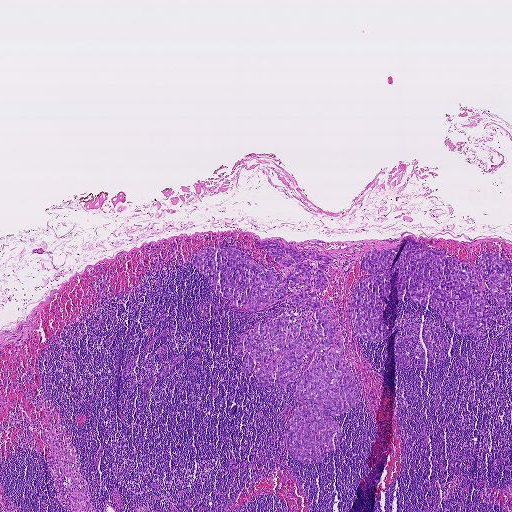
H&E-stained section of a sentinel lymph node (breast cancer), from a whole-slide image, viewed at about 2.5×: the field is about 1.9 mm across.
Question: Is there metastatic carcinoma in this field?
Answer: Yes.
Boundaries of two metastatic tumour regions, simplified and listed clockwise, largest first: region 1: (256, 239), (280, 239), (295, 251), (314, 249), (332, 260), (324, 271), (328, 284), (318, 293), (338, 312), (359, 401), (332, 417), (342, 440), (320, 463), (294, 460), (283, 444), (286, 424), (303, 404), (293, 396), (298, 377), (280, 388), (261, 386), (254, 368), (243, 373), (245, 354), (230, 352), (248, 327), (288, 312), (312, 312), (284, 299), (259, 310), (239, 308), (191, 264), (210, 246), (237, 249), (283, 278), (295, 264), (277, 264), (255, 245); region 2: (407, 236), (473, 267), (476, 257), (493, 251), (511, 264), (508, 304), (484, 297), (502, 324), (478, 335), (458, 334), (436, 310), (398, 300), (385, 301), (389, 338), (369, 342), (356, 336), (350, 297), (355, 284), (379, 274), (361, 270), (364, 253).
About 10% of the image area is annotated as tumour.

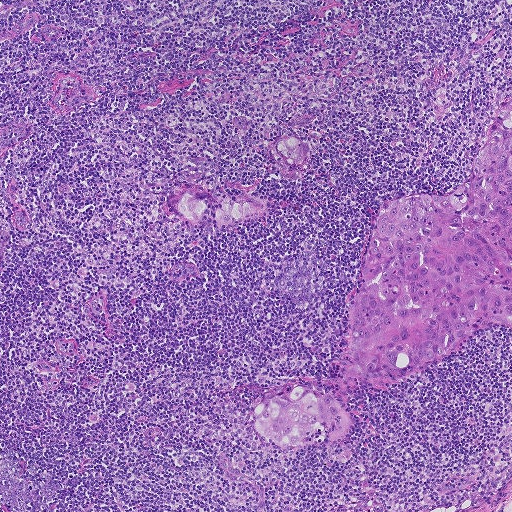
A 0.93-mm field of an H&E-stained sentinel lymph node from a breast-cancer patient (whole-slide image), shown at about 5×.
Question: Is there metastatic carcinoma in this field?
Answer: Yes.
Outlines of five tumour regions, largest first (closed clockwise paths, crop pixels): region 1: (511, 98), (511, 329), (497, 325), (472, 335), (452, 353), (388, 385), (347, 377), (352, 300), (383, 205), (407, 194), (457, 189); region 2: (286, 383), (303, 385), (336, 399), (347, 414), (350, 431), (336, 442), (338, 451), (346, 448), (354, 450), (352, 459), (344, 461), (336, 460), (326, 445), (328, 436), (323, 429), (315, 431), (301, 443), (293, 447), (268, 440), (254, 428), (251, 411), (260, 396); region 3: (187, 184), (201, 186), (208, 190), (209, 196), (207, 211), (198, 220), (192, 221), (184, 220), (171, 204), (172, 197), (175, 191); region 4: (225, 194), (232, 194), (238, 198), (245, 196), (258, 198), (264, 202), (264, 209), (258, 214), (238, 220), (226, 227), (220, 224), (215, 212); region 5: (290, 135), (299, 137), (306, 143), (308, 151), (307, 160), (300, 165), (291, 165), (283, 162), (273, 148), (276, 140).
The annotated tumour makes up about 15% of the crop.

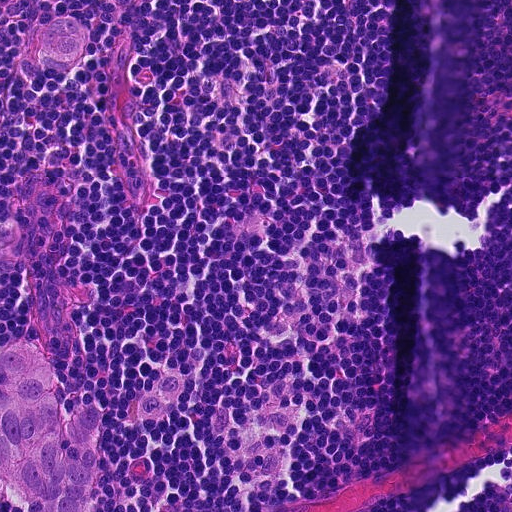
H&E-stained section of a sentinel lymph node (breast cancer), from a whole-slide image, viewed at about 20×: the field is about 0.23 mm across.
Question: Is there metastatic carcinoma in this field?
Answer: Yes.
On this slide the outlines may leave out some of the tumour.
Metastatic tumour outline, simplified to 12 points and listed clockwise in crop pixels (x, y): (27, 338), (54, 370), (66, 409), (99, 395), (104, 458), (99, 498), (90, 511), (39, 511), (10, 485), (9, 499), (0, 511), (0, 354).
About 5% of the image area is annotated as tumour.

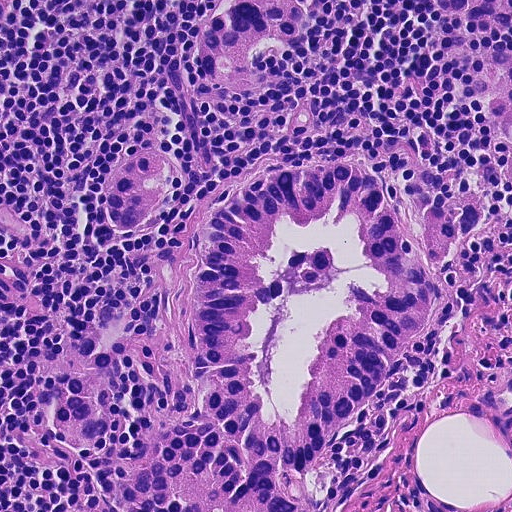
A 0.23-mm field of an H&E-stained sentinel lymph node from a breast-cancer patient (whole-slide image), shown at about 20×.
Question: Is there metastatic carcinoma in this field?
Answer: Yes.
Outlines of four tumour regions, largest first (closed clockwise paths, crop pixels): region 1: (349, 138), (406, 174), (495, 192), (498, 225), (448, 313), (318, 475), (296, 488), (328, 511), (43, 511), (99, 486), (100, 454), (35, 439), (11, 370), (67, 332), (100, 336), (132, 322), (177, 216), (112, 225), (92, 197), (135, 146), (169, 152), (186, 181), (215, 196), (278, 156); region 2: (210, 0), (324, 0), (310, 21), (283, 42), (265, 70), (257, 102), (224, 98), (198, 76), (198, 41); region 3: (415, 0), (511, 0), (511, 34), (479, 38), (442, 30), (416, 6); region 4: (511, 36), (511, 158), (494, 139), (483, 107), (484, 72), (500, 42).
About 50% of the image area is annotated as tumour.